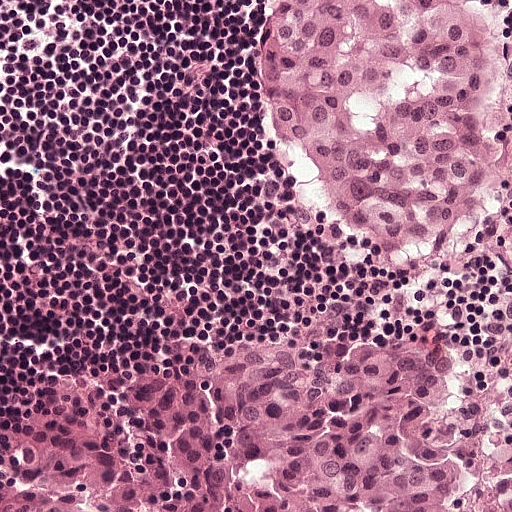
H&E-stained section of a sentinel lymph node (breast cancer), from a whole-slide image, viewed at about 20×: the field is about 0.25 mm across.
Question: Which parts of this field are metastatic tumour? Answer with the outline of each region, in pixels.
Answer: Outlines of two tumour regions, largest first (closed clockwise paths, crop pixels): region 1: (290, 331), (385, 334), (424, 365), (509, 511), (0, 511), (59, 447), (134, 450), (158, 380), (254, 344), (246, 342); region 2: (275, 0), (475, 6), (508, 80), (508, 110), (467, 232), (413, 256), (367, 254), (290, 174), (256, 92), (255, 42).
Tumour covers about 40% of the frame.